Question: 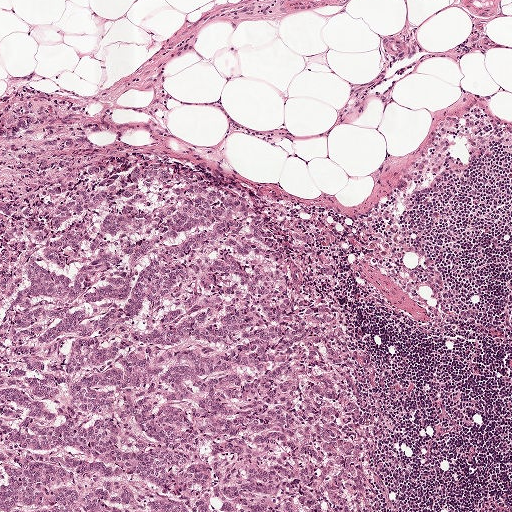
This is a crop of a whole-slide image: an H&E-stained breast-cancer sentinel lymph node section at roughly 5× magnification (the crop spans about 1 mm).
Roughly what share of this field is metastatic tumour?

Choices:
 (A) about 25% to 45%
 (B) none: no tumour is outlined
 (C) about 10% to 20%
 (D) about 50% or more
 (E) about 5% or less

Answer: (D) about 50% or more
About 50% of the field is tumour.
Metastatic tumour outline, simplified to 8 points and listed clockwise in crop pixels (x, y): (6, 97), (66, 100), (157, 142), (341, 253), (399, 371), (408, 461), (399, 510), (0, 511).